This is a crop of a whole-slide image: an H&E-stained breast-cancer sentinel lymph node section at roughly 5× magnification (the crop spans about 0.93 mm).
Question: 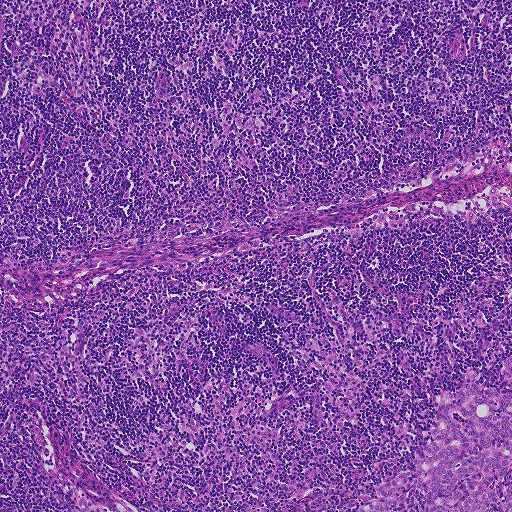
Roughly what share of this field is metastatic tumour?

Choices:
 (A) about 5% or less
 (B) none: no tumour is outlined
 (C) about 50% or more
 (D) about 25% to 45%
 (E) about 10% to 20%

Answer: (A) about 5% or less
About 5% of the field is tumour.
One metastatic tumour region; its boundary, reduced to 17 corners and listed clockwise: (511, 355), (511, 511), (360, 511), (368, 501), (378, 497), (375, 488), (382, 482), (404, 468), (413, 470), (435, 411), (435, 394), (456, 392), (467, 368), (476, 366), (488, 388), (502, 376), (504, 362).